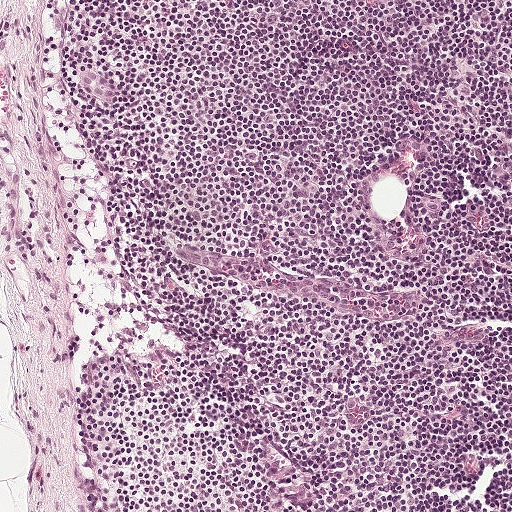
Lymph node section stained with H&E, from a whole-slide image of a breast-cancer sentinel node. Magnification about 10×, about 0.5 mm across the frame.
Question: Is any metastatic breast cancer visible in this crop?
Answer: No. No metastatic tumour is outlined in this field.